Question: 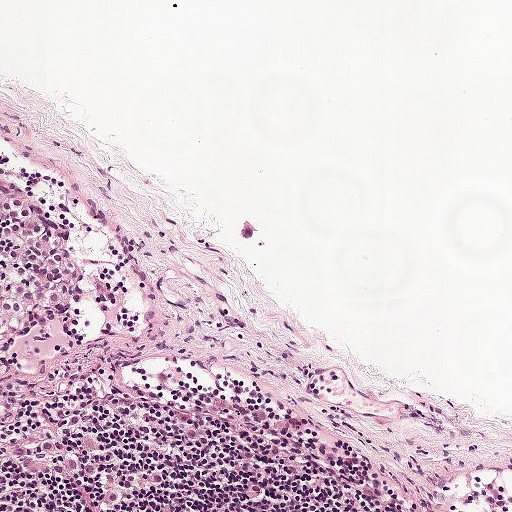
H&E-stained section of a sentinel lymph node (breast cancer), from a whole-slide image, viewed at about 10×: the field is about 0.5 mm across.
Estimate the proportion of this field that is metastatic tumour.

Choices:
 (A) none: no tumour is outlined
 (B) about 10% to 20%
 (C) about 25% to 45%
 (D) about 50% or more
 (E) about 5% or less

Answer: (E) about 5% or less
About 5% of the field is tumour.
One metastatic tumour region; its boundary, reduced to 7 corners and listed clockwise: (0, 142), (50, 195), (95, 296), (94, 338), (80, 358), (44, 375), (0, 376).